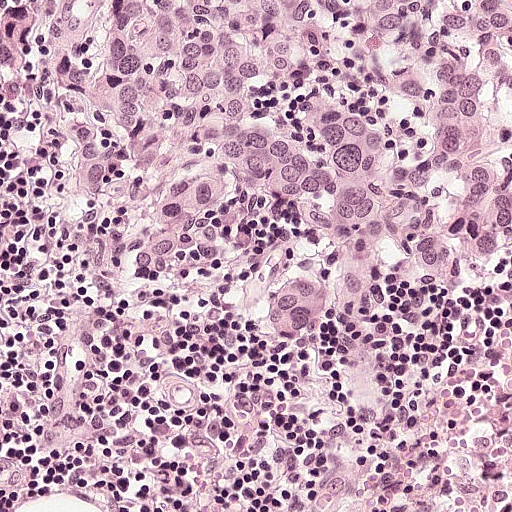
H&E-stained section of a sentinel lymph node (breast cancer), from a whole-slide image, viewed at about 20×: the field is about 0.25 mm across.
Tumour region outline (a closed clockwise path, crop pixels): (0, 0), (511, 0), (506, 256), (478, 275), (445, 276), (420, 225), (390, 253), (368, 326), (328, 348), (273, 347), (220, 308), (140, 305), (31, 144), (32, 118), (1, 91).
About 55% of the image area is annotated as tumour.